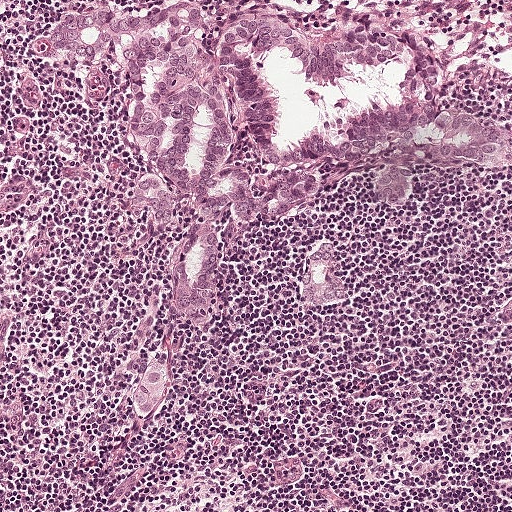
A 0.5-mm field of an H&E-stained sentinel lymph node from a breast-cancer patient (whole-slide image), shown at about 10×.
Question: Show where the tumour is in this image.
Answer: Three metastatic tumour regions, each outlined as a closed clockwise path in crop pixels (x, y), largest first: region 1: (180, 3), (231, 25), (278, 16), (325, 46), (360, 23), (419, 26), (446, 54), (448, 104), (505, 124), (511, 163), (431, 166), (393, 215), (368, 164), (294, 224), (226, 223), (208, 317), (181, 315), (174, 236), (128, 196), (141, 156), (119, 80), (58, 56), (48, 27), (74, 8); region 2: (329, 240), (334, 244), (338, 254), (341, 278), (348, 293), (347, 298), (342, 302), (335, 304), (317, 305), (298, 298), (300, 275), (306, 255), (314, 244); region 3: (154, 358), (170, 363), (173, 372), (173, 380), (164, 405), (154, 416), (145, 421), (134, 418), (129, 411), (128, 402), (142, 367).
The annotated tumour makes up about 30% of the crop.